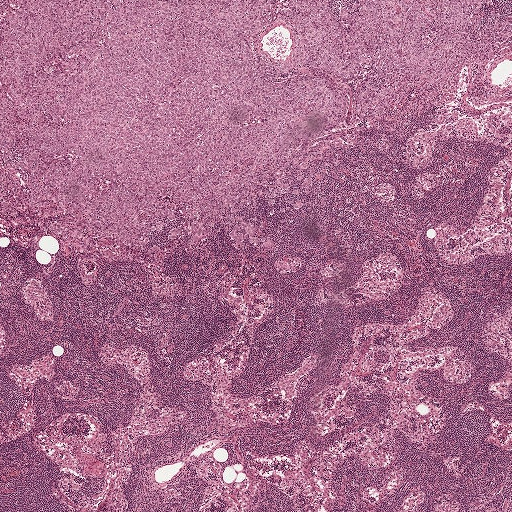
Lymph node section stained with H&E, from a whole-slide image of a breast-cancer sentinel node. Magnification about 2.5×, about 2.0 mm across the frame.
Boundaries of two metastatic tumour regions, simplified and listed clockwise, largest first: region 1: (0, 0), (494, 0), (469, 24), (511, 26), (425, 112), (416, 86), (358, 127), (370, 70), (319, 73), (347, 110), (301, 145), (312, 185), (244, 213), (272, 249), (238, 251), (217, 218), (185, 248), (179, 209), (145, 246), (98, 236), (90, 260), (0, 213); region 2: (176, 227), (180, 228), (180, 236), (177, 239), (174, 240), (169, 240), (165, 236), (165, 232).
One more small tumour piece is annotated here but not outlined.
About 35% of this field is tumour.